Question: 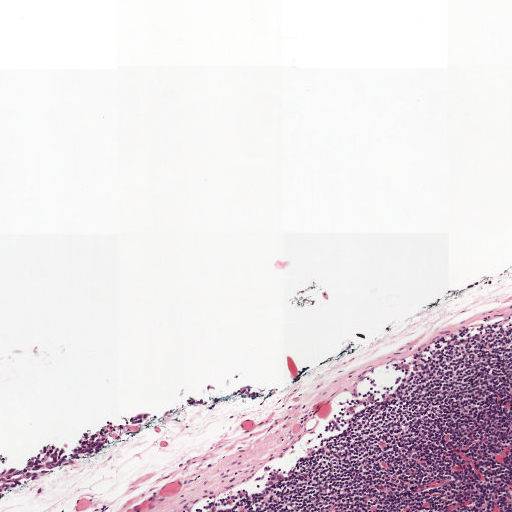
At roughly what magnification is this field shown?

Choices:
 (A) about 40×
 (B) about 5×
 (C) about 2.5×
 (D) about 20×
 (E) about 10×

Answer: (B) about 5×
Lymph node section stained with H&E, from a whole-slide image of a breast-cancer sentinel node. Magnification about 5×, about 1 mm across the frame.
Boundaries of four metastatic tumour regions, simplified and listed clockwise, largest first: region 1: (94, 428), (110, 430), (104, 450), (18, 489), (0, 501), (0, 465), (44, 444); region 2: (247, 384), (258, 389), (261, 395), (253, 397), (244, 397), (231, 395), (232, 391), (244, 385); region 3: (135, 413), (154, 415), (145, 422), (134, 424), (126, 419); region 4: (188, 396), (198, 397), (210, 403), (204, 406), (197, 406), (185, 403).
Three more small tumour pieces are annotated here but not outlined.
Tumour covers under 5% of the frame.
Question: 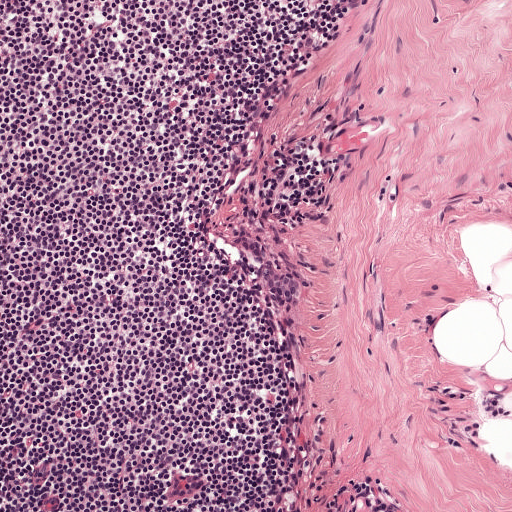
At roughly what magnification is this field shown?

Choices:
 (A) about 5×
 (B) about 40×
 (C) about 10×
 (D) about 20×
 (E) about 2.5×

Answer: (C) about 10×
This is a crop of a whole-slide image: an H&E-stained breast-cancer sentinel lymph node section at roughly 10× magnification (the crop spans about 0.5 mm).
One metastatic tumour region; its boundary, reduced to 11 corners and listed clockwise: (233, 228), (243, 229), (281, 262), (298, 280), (302, 291), (302, 303), (290, 307), (278, 304), (268, 298), (248, 254), (230, 237).
Tumour covers under 5% of the frame.
Question: 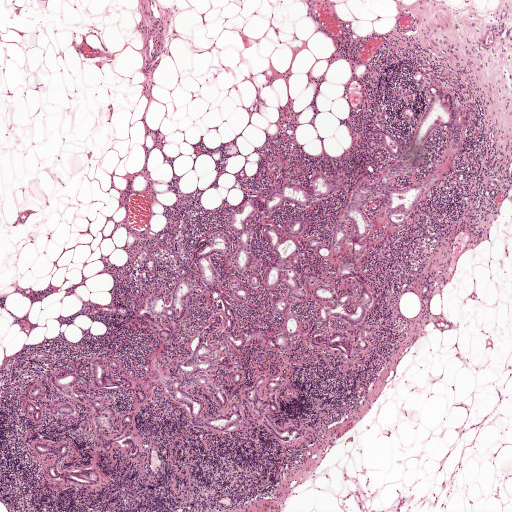
At roughly what magnification is this field shown?

Choices:
 (A) about 5×
 (B) about 2.5×
 (C) about 20×
 (D) about 10×
 (E) about 40×

Answer: (B) about 2.5×
H&E-stained section of a sentinel lymph node (breast cancer), from a whole-slide image, viewed at about 2.5×: the field is about 2.0 mm across.
The outlined metastatic tumour's edge, as a closed clockwise path of 38 points: (414, 64), (466, 94), (468, 153), (365, 261), (375, 347), (352, 370), (324, 359), (288, 378), (275, 416), (302, 443), (249, 414), (197, 429), (158, 388), (132, 423), (165, 460), (158, 480), (115, 445), (95, 456), (100, 494), (55, 488), (26, 433), (31, 391), (95, 354), (144, 379), (159, 346), (136, 322), (149, 295), (168, 306), (197, 241), (247, 194), (327, 174), (334, 199), (304, 227), (333, 222), (353, 178), (383, 165), (365, 109), (406, 130).
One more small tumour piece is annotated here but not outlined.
Tumour covers about 25% of the frame.
Question: 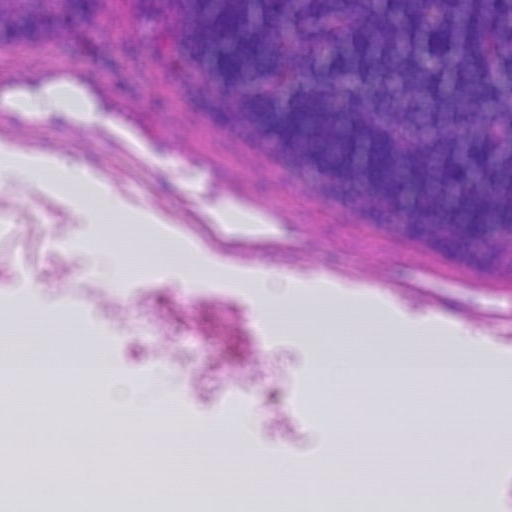
At roughly what magnification is this field shown?

Choices:
 (A) about 2.5×
 (B) about 5×
 (C) about 40×
 (D) about 10×
 (E) about 20×

Answer: (D) about 10×
H&E-stained section of a sentinel lymph node (breast cancer), from a whole-slide image, viewed at about 10×: the field is about 0.46 mm across.